Image:
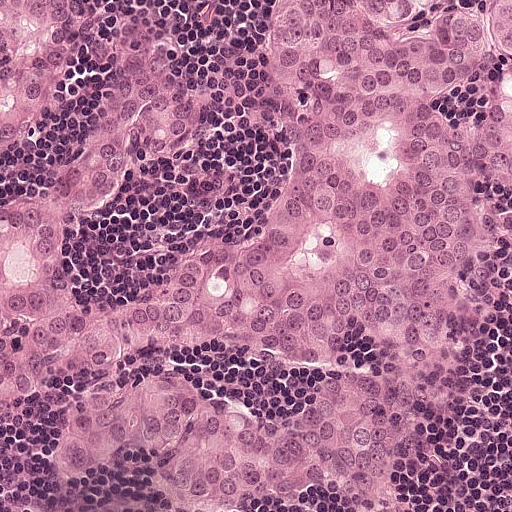
This is a crop of a whole-slide image: an H&E-stained breast-cancer sentinel lymph node section at roughly 20× magnification (the crop spans about 0.25 mm).
Question:
Which parts of this field are metastatic tumour? Answer with the outline of each region, in pixels.
Answer:
Boundaries of two metastatic tumour regions, simplified and listed clockwise, largest first: region 1: (264, 0), (511, 0), (504, 262), (398, 511), (324, 488), (196, 511), (130, 450), (45, 476), (82, 398), (280, 418), (369, 370), (357, 332), (334, 365), (193, 350), (2, 406), (0, 210), (92, 135), (124, 21), (160, 23), (196, 126), (66, 223), (103, 316), (274, 200); region 2: (0, 0), (67, 0), (66, 56), (53, 96), (34, 116), (0, 136).
About 65% of this field is tumour.